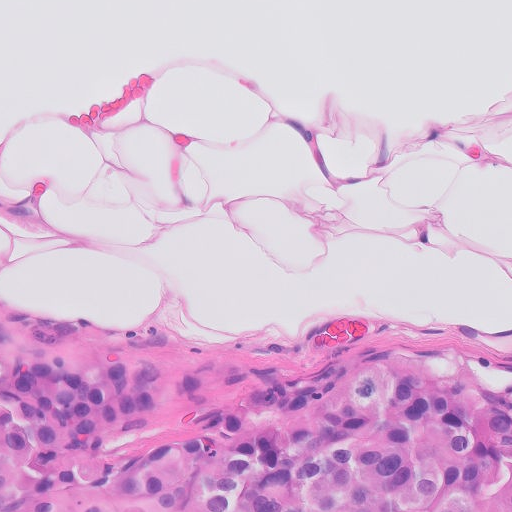
This is a crop of a whole-slide image: an H&E-stained breast-cancer sentinel lymph node section at roughly 20× magnification (the crop spans about 0.26 mm).
One metastatic tumour region; its boundary, reduced to 6 corners and listed clockwise: (268, 322), (505, 347), (511, 511), (0, 511), (0, 325), (160, 336).
Tumour covers about 35% of the frame.